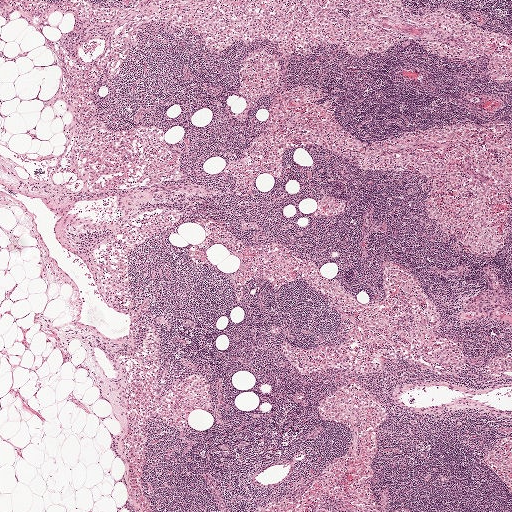
A 2.0-mm field of an H&E-stained sentinel lymph node from a breast-cancer patient (whole-slide image), shown at about 2.5×.
Question: Is there metastatic carcinoma in this field?
Answer: No, this field holds no outlined metastasis.